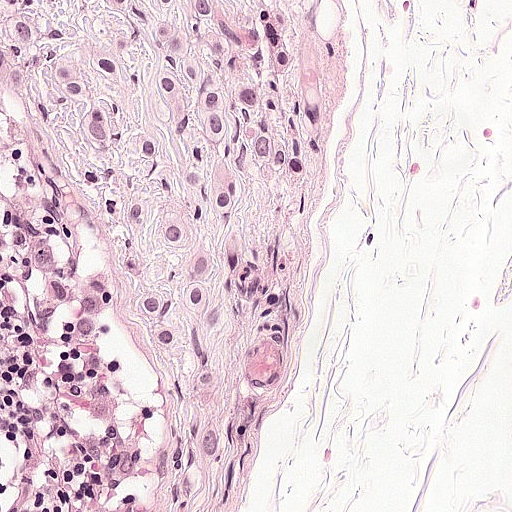
This is a crop of a whole-slide image: an H&E-stained breast-cancer sentinel lymph node section at roughly 20× magnification (the crop spans about 0.25 mm).
Question: Where is the metastatic tumour in this field?
Answer: One metastatic tumour region; its boundary, reduced to 19 corners and listed clockwise: (0, 0), (282, 0), (291, 41), (316, 76), (320, 132), (292, 191), (233, 188), (227, 204), (242, 294), (210, 464), (191, 482), (130, 338), (82, 348), (63, 336), (64, 296), (116, 266), (114, 204), (66, 112), (2, 49).
About 30% of the image area is annotated as tumour.